Image:
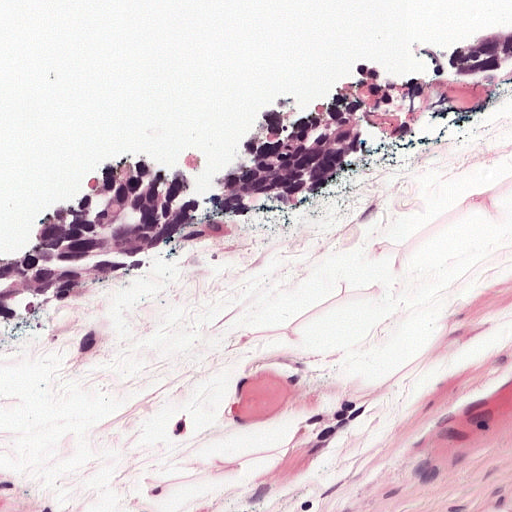
H&E-stained section of a sentinel lymph node (breast cancer), from a whole-slide image, viewed at about 20×: the field is about 0.25 mm across.
Question:
Describe where the metastatic carcinoma lies in this crop.
Answer:
Two metastatic tumour regions, each outlined as a closed clockwise path in crop pixels (x, y), largest first: region 1: (306, 90), (372, 101), (346, 180), (1, 334), (0, 206), (105, 155); region 2: (472, 32), (511, 35), (511, 68), (466, 77), (434, 55).
Tumour covers about 20% of the frame.